Question: 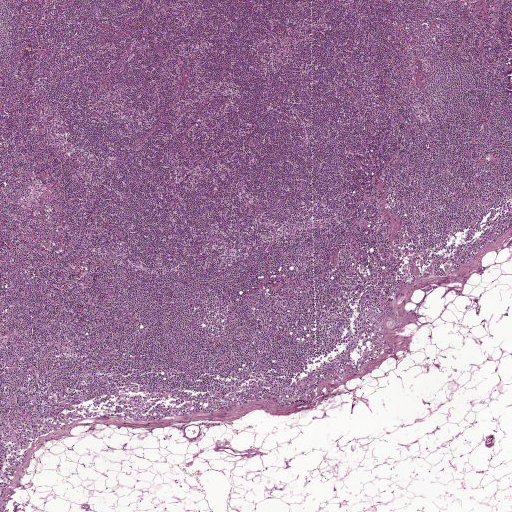
At roughly what magnification is this field shown?

Choices:
 (A) about 5×
 (B) about 10×
 (C) about 20×
 (D) about 40×
 (E) about 2.5×

Answer: (E) about 2.5×
H&E-stained section of a sentinel lymph node (breast cancer), from a whole-slide image, viewed at about 2.5×: the field is about 2.0 mm across.